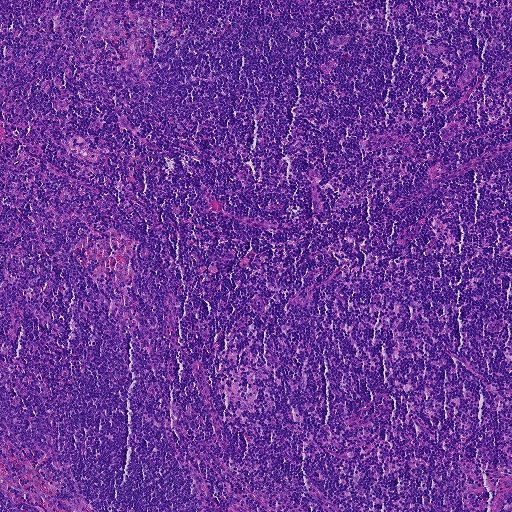
H&E-stained section of a sentinel lymph node (breast cancer), from a whole-slide image, viewed at about 5×: the field is about 0.93 mm across.